This is a crop of a whole-slide image: an H&E-stained breast-cancer sentinel lymph node section at roughly 10× magnification (the crop spans about 0.46 mm).
Image:
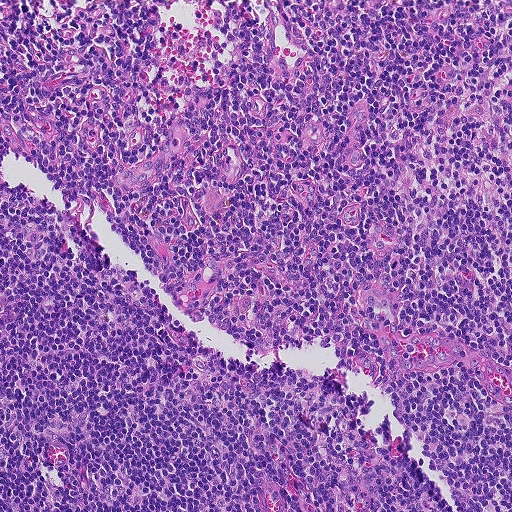
Question:
Does this lymph node field contain metastatic tumour?
Answer:
No: no metastatic tumour is outlined anywhere in this field.